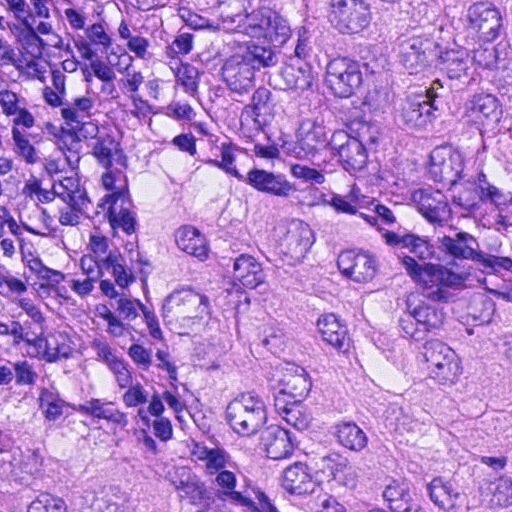
A 0.12-mm field of an H&E-stained sentinel lymph node from a breast-cancer patient (whole-slide image), shown at about 40×.
This field holds annotated metastatic tumour.
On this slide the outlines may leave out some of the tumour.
Outlines of three tumour regions, largest first (closed clockwise paths, crop pixels): region 1: (140, 136), (279, 196), (338, 208), (388, 241), (419, 295), (511, 290), (511, 511), (274, 509), (232, 468), (170, 357), (134, 171); region 2: (511, 0), (511, 183), (402, 198), (303, 165), (214, 114), (105, 1); region 3: (0, 382), (71, 406), (176, 474), (214, 511), (0, 511).
The annotated tumour makes up about 65% of the crop.